Image:
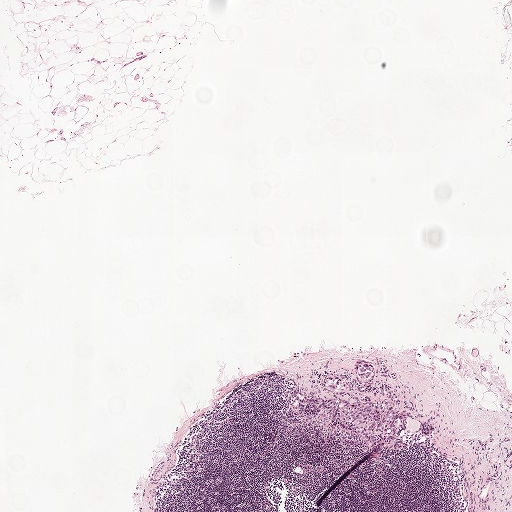
This is a crop of a whole-slide image: an H&E-stained breast-cancer sentinel lymph node section at roughly 2.5× magnification (the crop spans about 2.0 mm).
Question:
Describe where the metastatic carcinoma lies in this crop.
Answer:
Outlines of four tumour regions, largest first (closed clockwise paths, crop pixels): region 1: (367, 396), (371, 399), (370, 402), (391, 403), (393, 411), (397, 414), (395, 438), (402, 440), (402, 446), (394, 449), (390, 442), (386, 441), (391, 428), (387, 432), (379, 432), (364, 438), (354, 431), (332, 425), (325, 403), (334, 399), (345, 400), (351, 405), (365, 401); region 2: (332, 375), (352, 380), (355, 389), (347, 395), (340, 396), (325, 391), (322, 383); region 3: (361, 360), (371, 363), (375, 369), (374, 377), (367, 381), (361, 380), (356, 375), (356, 365); region 4: (368, 384), (372, 384), (374, 388), (378, 387), (378, 390), (378, 394), (374, 394), (371, 392), (370, 394), (365, 394), (363, 392), (359, 392), (357, 391), (357, 388), (360, 386), (365, 386).
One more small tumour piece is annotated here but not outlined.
The annotated tumour makes up under 5% of the crop.